Lymph node section stained with H&E, from a whole-slide image of a breast-cancer sentinel node. Magnification about 20×, about 0.23 mm across the frame.
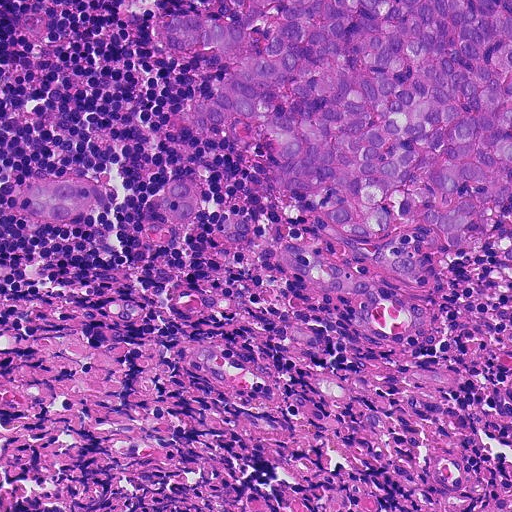
Question: Describe where the metastatic carcinoma lies in this crop.
Answer: Boundaries of three metastatic tumour regions, simplified and listed clockwise, largest first: region 1: (511, 0), (511, 261), (495, 240), (462, 254), (420, 225), (403, 228), (402, 246), (426, 273), (412, 284), (396, 280), (370, 252), (380, 240), (329, 226), (289, 190), (282, 154), (189, 130), (184, 112), (237, 67), (214, 50), (178, 50), (164, 20), (215, 3); region 2: (276, 242), (294, 242), (375, 286), (372, 322), (354, 320), (358, 300), (322, 292), (307, 281), (290, 273), (279, 260); region 3: (86, 179), (102, 189), (110, 204), (70, 222), (52, 222), (34, 216), (21, 204), (22, 186), (40, 181).
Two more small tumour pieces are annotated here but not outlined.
Tumour covers about 30% of the frame.